Question: 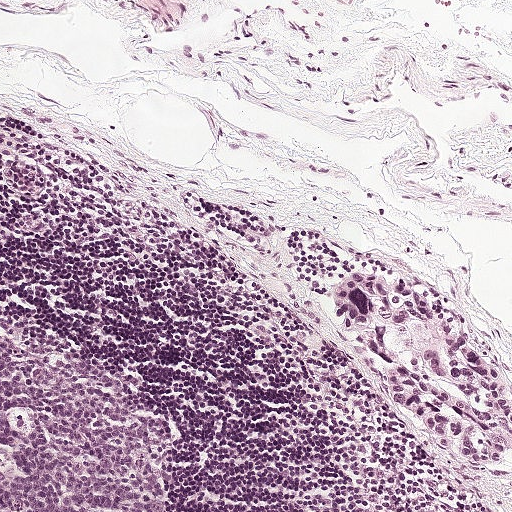
This is a crop of a whole-slide image: an H&E-stained breast-cancer sentinel lymph node section at roughly 10× magnification (the crop spans about 0.5 mm).
Roughly what share of this field is metastatic tumour?

Choices:
 (A) about 50% or more
 (B) about 25% to 45%
 (C) about 5% or less
 (D) about 10% to 20%
 (E) none: no tumour is outlined

Answer: (C) about 5% or less
About 5% of the field is tumour.
Metastatic tumour outline, simplified to 17 points and listed clockwise in crop pixels (x, y): (350, 271), (366, 272), (428, 295), (466, 329), (484, 357), (503, 369), (511, 400), (511, 467), (502, 473), (485, 473), (459, 462), (428, 438), (402, 408), (380, 365), (360, 350), (332, 300), (332, 289).